Image:
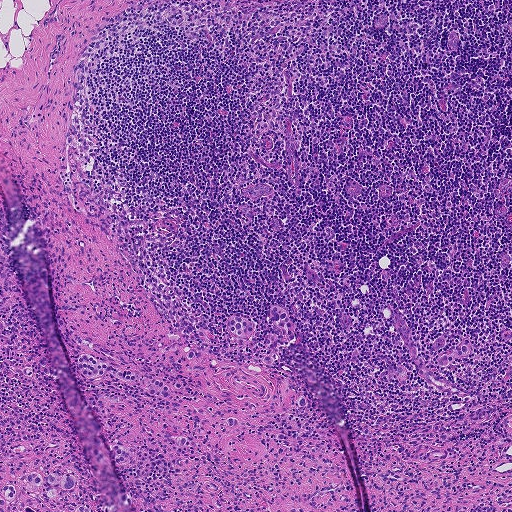
H&E-stained section of a sentinel lymph node (breast cancer), from a whole-slide image, viewed at about 5×: the field is about 0.93 mm across.
Question:
Describe where the metastatic carcinoma lies in this crop.
Answer:
Outlines of eight tumour regions, largest first (closed clockwise paths, crop pixels): region 1: (82, 353), (89, 354), (113, 368), (126, 370), (144, 378), (158, 379), (169, 386), (176, 381), (181, 383), (181, 388), (177, 390), (174, 387), (170, 388), (172, 394), (169, 400), (162, 400), (150, 394), (141, 383), (127, 383), (109, 374), (89, 378), (78, 371), (77, 357); region 2: (34, 471), (46, 476), (54, 472), (60, 475), (66, 472), (72, 473), (76, 478), (75, 484), (71, 489), (64, 490), (58, 487), (61, 495), (58, 500), (45, 501), (26, 494), (19, 480), (22, 475); region 3: (276, 304), (283, 306), (291, 318), (295, 339), (290, 342), (282, 342), (276, 345), (279, 358), (274, 364), (268, 365), (262, 363), (263, 356), (270, 356), (265, 344), (266, 337), (270, 332), (284, 335), (271, 324), (269, 318), (270, 307); region 4: (234, 314), (254, 322), (256, 328), (254, 334), (248, 337), (235, 335), (229, 331), (225, 323), (228, 317); region 5: (464, 340), (472, 341), (474, 348), (471, 355), (449, 363), (444, 369), (437, 364), (438, 356), (446, 354); region 6: (114, 443), (126, 446), (130, 451), (130, 458), (127, 463), (119, 463), (113, 462), (109, 456), (109, 450); region 7: (11, 484), (16, 487), (16, 494), (12, 499), (6, 500), (7, 505), (0, 506), (0, 489), (5, 485); region 8: (82, 504), (88, 505), (92, 511), (74, 511), (76, 506).
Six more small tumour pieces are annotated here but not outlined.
The annotated tumour makes up under 5% of the crop.

Image:
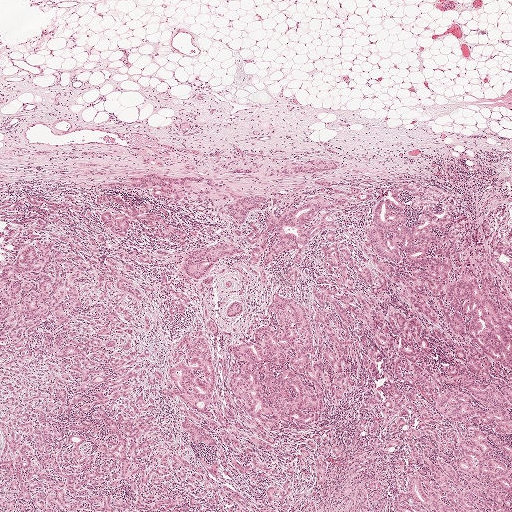
Lymph node section stained with H&E, from a whole-slide image of a breast-cancer sentinel node. Magnification about 2.5×, about 2.0 mm across the frame.
Question:
Describe where the metastatic carcinoma lies in this crop.
Answer:
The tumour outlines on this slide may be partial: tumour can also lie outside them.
Boundaries of two metastatic tumour regions, simplified and listed clockwise, largest first: region 1: (284, 295), (301, 303), (310, 324), (310, 303), (320, 306), (329, 316), (332, 334), (347, 348), (347, 395), (337, 401), (326, 394), (323, 421), (302, 433), (291, 429), (274, 433), (258, 426), (229, 388), (230, 363), (237, 359), (234, 347), (238, 341), (250, 339), (266, 320), (271, 296); region 2: (420, 455), (436, 462), (463, 499), (483, 511), (391, 511), (394, 500), (401, 490), (409, 485), (413, 477), (416, 475), (426, 476), (417, 463).
About 5% of the image area is annotated as tumour.

Image:
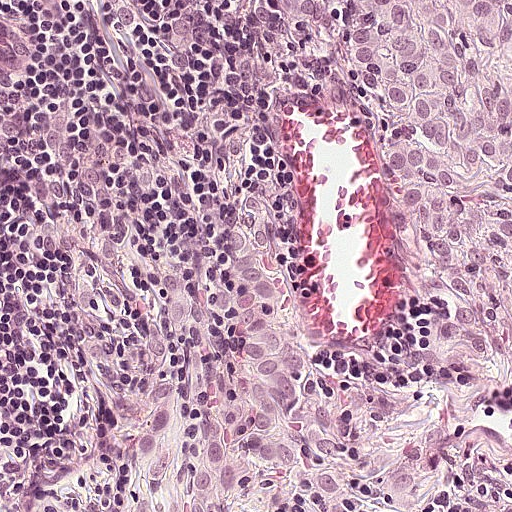
A 0.25-mm field of an H&E-stained sentinel lymph node from a breast-cancer patient (whole-slide image), shown at about 20×.
Question:
Describe where the metastatic carcinoma lies in this crop.
Answer:
Metastatic tumour outline, simplified to 9 points and listed clockwise in crop pixels (x, y): (511, 0), (511, 316), (480, 348), (446, 348), (412, 307), (413, 252), (394, 123), (328, 76), (278, 2).
About 15% of the image area is annotated as tumour.

Image:
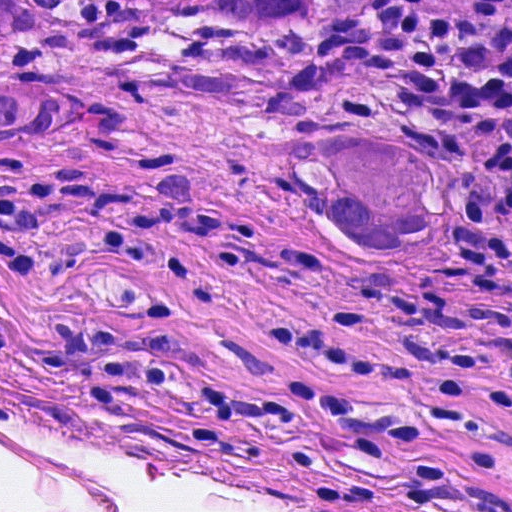
Lymph node section stained with H&E, from a whole-slide image of a breast-cancer sentinel node. Magnification about 40×, about 0.12 mm across the frame.
Question:
Describe where the metastatic carcinoma lies in this crop.
Answer:
Outlines of two tumour regions, largest first (closed clockwise paths, crop pixels): region 1: (415, 128), (453, 193), (438, 239), (375, 249), (341, 241), (309, 187), (316, 135); region 2: (0, 0), (391, 0), (363, 29), (264, 30), (171, 24), (79, 29), (0, 25).
Tumour covers about 10% of the frame.